Question: 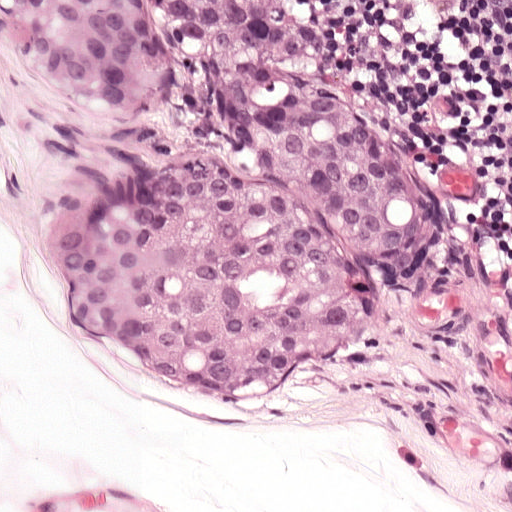
At roughly what magnification is this field shown?

Choices:
 (A) about 10×
 (B) about 2.5×
 (C) about 40×
 (D) about 20×
 (E) about 5×

Answer: (D) about 20×
Lymph node section stained with H&E, from a whole-slide image of a breast-cancer sentinel node. Magnification about 20×, about 0.25 mm across the frame.
Tumour region outline (a closed clockwise path, crop pixels): (0, 0), (282, 0), (313, 72), (401, 124), (432, 166), (445, 214), (428, 260), (380, 279), (370, 327), (342, 372), (243, 397), (194, 392), (97, 356), (54, 320), (38, 272), (55, 224), (98, 198), (194, 166), (254, 160), (240, 133), (142, 24), (155, 106), (70, 106), (0, 64).
The annotated tumour makes up about 40% of the crop.
Question: 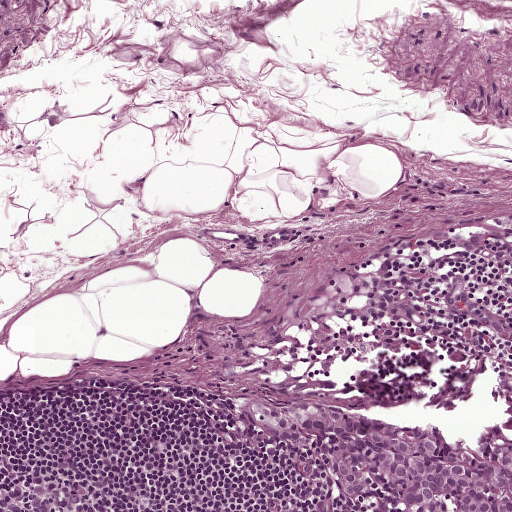
At roughly what magnification is this field shown?

Choices:
 (A) about 40×
 (B) about 5×
 (C) about 20×
 (D) about 2.5×
 (E) about 10×

Answer: (E) about 10×
A 0.5-mm field of an H&E-stained sentinel lymph node from a breast-cancer patient (whole-slide image), shown at about 10×.
One metastatic tumour region; its boundary, reduced to 14 corners and listed clockwise: (250, 399), (268, 399), (285, 408), (316, 400), (393, 421), (430, 421), (462, 441), (494, 422), (511, 437), (511, 511), (412, 511), (348, 500), (303, 451), (238, 414).
About 5% of the image area is annotated as tumour.
Question: 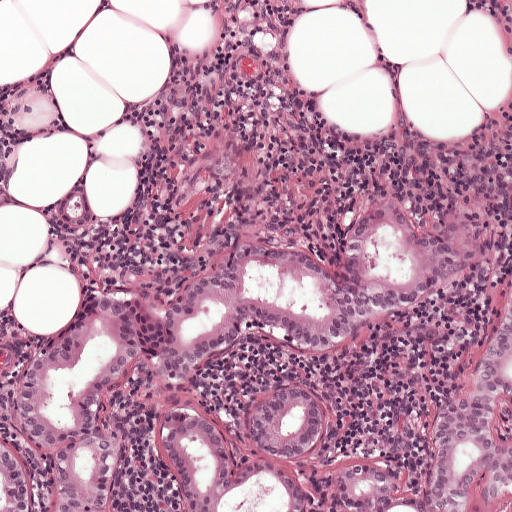
At roughly what magnification is this field shown?

Choices:
 (A) about 40×
 (B) about 20×
 (C) about 10×
 (D) about 5×
 (E) about 2.5×

Answer: (C) about 10×
H&E-stained section of a sentinel lymph node (breast cancer), from a whole-slide image, viewed at about 10×: the field is about 0.5 mm across.
Two metastatic tumour regions, each outlined as a closed clockwise path in crop pixels (x, y), largest first: region 1: (350, 207), (415, 210), (459, 247), (444, 306), (396, 348), (336, 361), (323, 420), (384, 427), (439, 400), (511, 233), (511, 511), (0, 511), (0, 424), (20, 366), (94, 288), (156, 307), (204, 271), (306, 252); region 2: (73, 186), (90, 187), (97, 206), (93, 230), (71, 230), (52, 218), (58, 198).
About 45% of the image area is annotated as tumour.
Question: 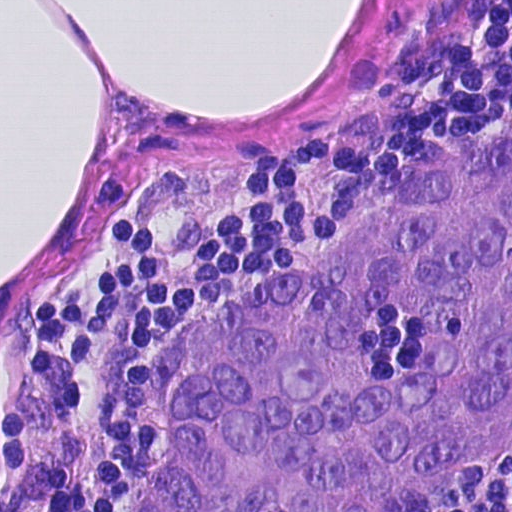
At roughly what magnification is this field shown?

Choices:
 (A) about 20×
 (B) about 40×
 (C) about 2.5×
 (D) about 5×
 (E) about 10×

Answer: (B) about 40×
This is a crop of a whole-slide image: an H&E-stained breast-cancer sentinel lymph node section at roughly 40× magnification (the crop spans about 0.12 mm).
One metastatic tumour region; its boundary, reduced to 11 corners and listed clockwise: (470, 135), (511, 138), (511, 454), (427, 511), (127, 511), (161, 458), (157, 415), (184, 330), (217, 300), (338, 244), (391, 172).
Tumour covers about 35% of the frame.